Question: 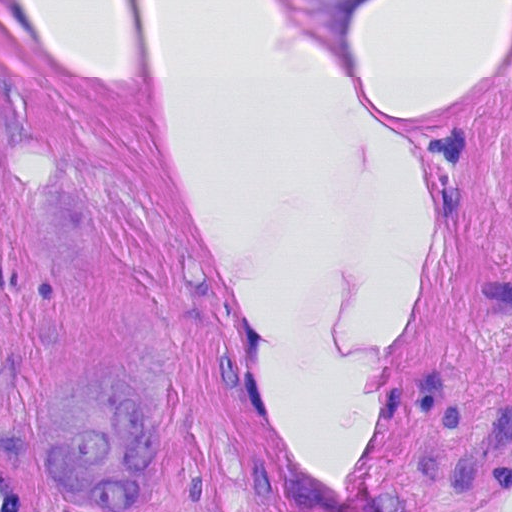
A 0.12-mm field of an H&E-stained sentinel lymph node from a breast-cancer patient (whole-slide image), shown at about 40×.
What fraction of the image area is metastatic tumour?

Choices:
 (A) about 50% or more
 (B) about 25% to 45%
 (C) about 5% or less
 (D) about 10% to 20%
 (E) none: no tumour is outlined

Answer: (D) about 10% to 20%
About 15% of the field is tumour.
Two metastatic tumour regions, each outlined as a closed clockwise path in crop pixels (x, y), largest first: region 1: (33, 180), (64, 187), (103, 229), (126, 279), (163, 324), (178, 380), (156, 494), (127, 511), (84, 511), (54, 491), (31, 431), (39, 369), (59, 314), (51, 253), (26, 200); region 2: (281, 0), (382, 0), (363, 19), (357, 47), (356, 76), (303, 33).